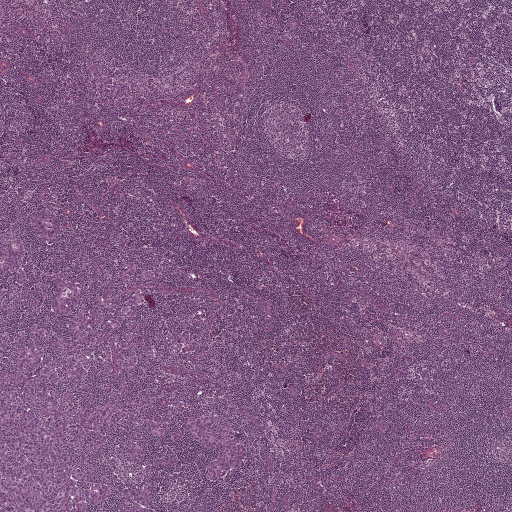
This is a crop of a whole-slide image: an H&E-stained breast-cancer sentinel lymph node section at roughly 2.5× magnification (the crop spans about 2.0 mm).
Outlines of three tumour regions, largest first (closed clockwise paths, crop pixels): region 1: (12, 225), (31, 256), (29, 277), (68, 272), (93, 253), (110, 268), (131, 260), (154, 271), (128, 323), (146, 337), (184, 329), (199, 348), (138, 344), (138, 354), (172, 378), (143, 376), (134, 395), (167, 391), (153, 411), (179, 399), (184, 417), (226, 419), (247, 446), (242, 467), (215, 487), (204, 471), (216, 450), (186, 437), (150, 438), (146, 456), (128, 466), (121, 436), (95, 454), (95, 467), (112, 480), (111, 498), (89, 510), (0, 511), (0, 251); region 2: (173, 452), (178, 453), (183, 455), (184, 461), (181, 465), (159, 468), (154, 470), (155, 476), (146, 480), (152, 488), (156, 498), (152, 508), (155, 511), (112, 511), (128, 504), (120, 493), (124, 486), (141, 489), (140, 471), (152, 457); region 3: (46, 208), (57, 216), (61, 228), (56, 243), (42, 243), (35, 238), (27, 217), (32, 213), (38, 212).
About 15% of this field is tumour.